Lymph node section stained with H&E, from a whole-slide image of a breast-cancer sentinel node. Magnification about 20×, about 0.25 mm across the frame.
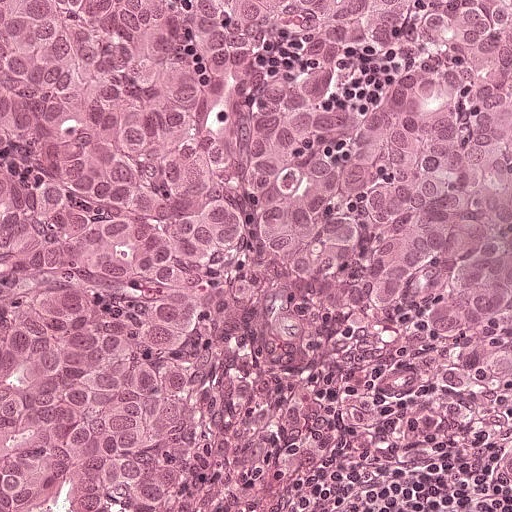
This field holds annotated metastatic tumour.
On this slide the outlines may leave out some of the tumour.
Tumour region outline (a closed clockwise path, crop pixels): (0, 0), (479, 0), (365, 120), (182, 358), (0, 485).
About 50% of the image area is annotated as tumour.